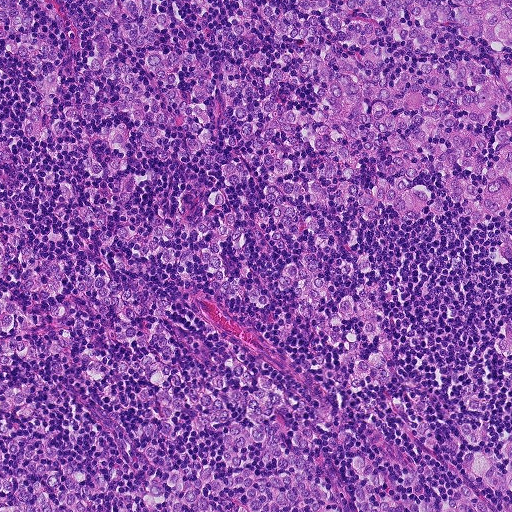
Lymph node section stained with H&E, from a whole-slide image of a breast-cancer sentinel node. Magnification about 10×, about 0.46 mm across the frame.
Metastatic tumour is annotated in this field.
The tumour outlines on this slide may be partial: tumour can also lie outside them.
Metastatic tumour covers the whole field.
Over 95% of the image area is annotated as tumour.